Question: 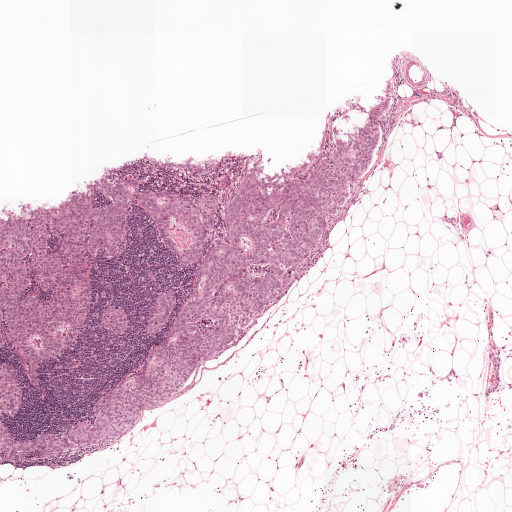
Which magnification is this H&E lymph node field most likely shown at?

Choices:
 (A) about 40×
 (B) about 20×
 (C) about 5×
 (D) about 2.5×
 (E) about 10×

Answer: (D) about 2.5×
This is a crop of a whole-slide image: an H&E-stained breast-cancer sentinel lymph node section at roughly 2.5× magnification (the crop spans about 2.0 mm).
Five metastatic tumour regions, each outlined as a closed clockwise path in crop pixels (x, y), largest first: region 1: (390, 81), (374, 162), (317, 253), (264, 313), (110, 442), (0, 459), (0, 363), (19, 374), (21, 408), (2, 414), (19, 438), (84, 418), (164, 337), (200, 265), (224, 241), (227, 199), (253, 161), (268, 156), (276, 172), (327, 149), (340, 117), (364, 119); region 2: (101, 176), (213, 196), (218, 217), (190, 267), (169, 261), (142, 210), (130, 209), (127, 254), (110, 258), (104, 249), (94, 260), (93, 306), (74, 349), (32, 368), (9, 344), (0, 348), (0, 209), (29, 203), (52, 206), (79, 184); region 3: (189, 156), (226, 156), (221, 169), (202, 174), (185, 174), (167, 169), (157, 160); region 4: (170, 287), (176, 292), (176, 299), (164, 328), (151, 336), (145, 333), (150, 310), (158, 297); region 5: (111, 304), (124, 310), (127, 324), (125, 331), (118, 335), (104, 329), (100, 323), (100, 315).
Tumour covers about 20% of the frame.